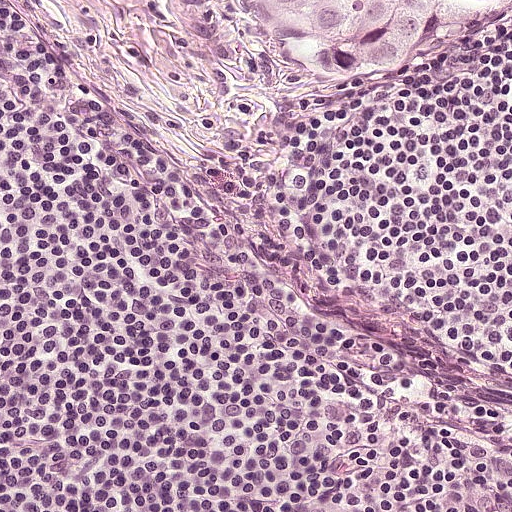
This is a crop of a whole-slide image: an H&E-stained breast-cancer sentinel lymph node section at roughly 20× magnification (the crop spans about 0.25 mm).
The outlined metastatic tumour's edge, as a closed clockwise path of 12 points: (511, 0), (511, 16), (505, 21), (473, 21), (416, 66), (398, 71), (382, 92), (352, 93), (307, 78), (287, 60), (273, 40), (264, 3).
About 5% of this field is tumour.